Question: 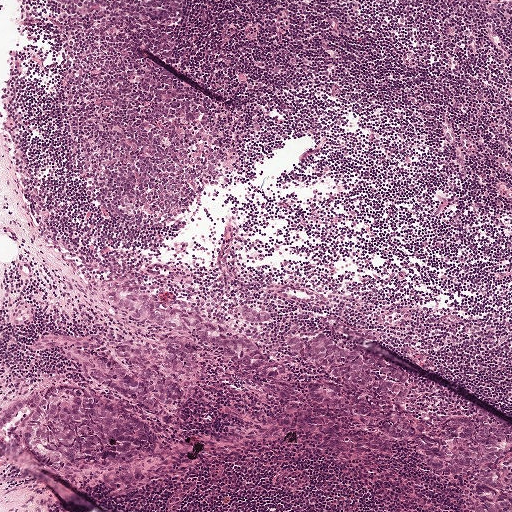
Lymph node section stained with H&E, from a whole-slide image of a breast-cancer sentinel node. Magnification about 5×, about 1 mm across the frame.
What fraction of the image area is metastatic tumour?

Choices:
 (A) none: no tumour is outlined
 (B) about 10% to 20%
 (C) about 50% or more
 (D) about 5% or less
 (E) about 25% to 45%

Answer: (B) about 10% to 20%
About 15% of the field is tumour.
Boundaries of six metastatic tumour regions, simplified and listed clockwise, largest first: region 1: (63, 382), (90, 392), (146, 423), (155, 436), (152, 452), (115, 467), (80, 469), (42, 480), (11, 472), (0, 464), (0, 413), (6, 405), (42, 386); region 2: (330, 385), (366, 402), (407, 412), (425, 423), (461, 416), (511, 428), (511, 459), (503, 462), (501, 472), (502, 480), (511, 487), (511, 511), (476, 511), (473, 502), (476, 484), (470, 475), (433, 475), (409, 443), (325, 413), (307, 396), (308, 386); region 3: (92, 330), (110, 342), (147, 343), (162, 355), (164, 340), (183, 340), (193, 346), (200, 376), (191, 400), (171, 411), (175, 418), (171, 424), (161, 424), (127, 400), (85, 378), (60, 355), (31, 348), (33, 337), (45, 332); region 4: (115, 281), (146, 292), (204, 318), (220, 320), (236, 327), (256, 346), (272, 357), (283, 371), (282, 379), (265, 380), (237, 367), (194, 336), (175, 335), (153, 327), (125, 312), (108, 298), (108, 287); region 5: (298, 333), (310, 338), (321, 334), (341, 345), (359, 348), (398, 366), (411, 380), (409, 400), (406, 403), (398, 403), (372, 398), (328, 379), (318, 370), (292, 357), (286, 343), (290, 336); region 6: (246, 305), (254, 307), (256, 311), (259, 310), (270, 312), (271, 319), (256, 324), (243, 321), (239, 316), (240, 308).